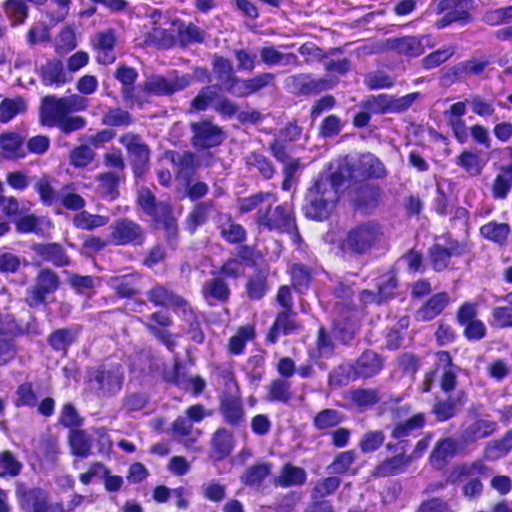
This is a crop of a whole-slide image: an H&E-stained breast-cancer sentinel lymph node section at roughly 40× magnification (the crop spans about 0.12 mm).
One metastatic tumour region; its boundary, reduced to 8 corners and listed clockwise: (366, 137), (410, 162), (419, 214), (397, 260), (348, 270), (312, 236), (292, 193), (315, 146).
Tumour covers about 5% of the frame.